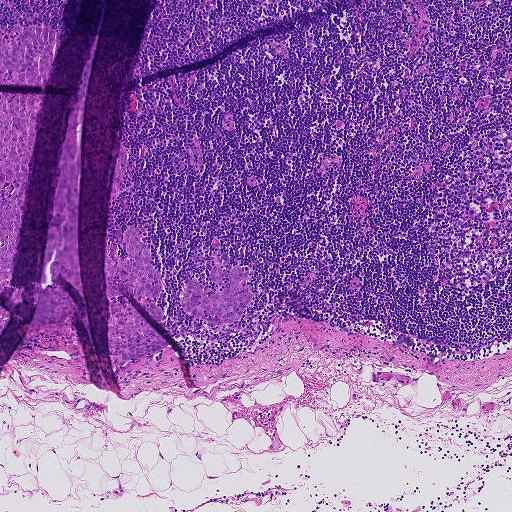
H&E-stained section of a sentinel lymph node (breast cancer), from a whole-slide image, viewed at about 5×: the field is about 0.93 mm across.
Question: Which parts of this field are metastatic tumour? Answer with the outline of each region, in pixels.
Answer: Outlines of five tumour regions, largest first (closed clockwise paths, crop pixels): region 1: (133, 224), (150, 250), (161, 281), (158, 297), (147, 300), (161, 309), (168, 330), (133, 287), (116, 283), (116, 289), (168, 344), (144, 359), (128, 360), (119, 358), (110, 345), (106, 296), (106, 240), (107, 242), (115, 242), (120, 258), (129, 259), (124, 253), (123, 236), (125, 227); region 2: (0, 95), (41, 96), (24, 179), (24, 202), (18, 218), (8, 280), (0, 289); region 3: (30, 26), (60, 30), (56, 50), (44, 85), (0, 81), (0, 35), (12, 39), (19, 36), (23, 29); region 4: (215, 264), (228, 271), (234, 266), (242, 266), (248, 276), (242, 280), (240, 284), (252, 294), (251, 301), (244, 306), (238, 321), (216, 323), (200, 321), (183, 312), (180, 305), (181, 297), (192, 276), (203, 286), (205, 294), (220, 293), (226, 278), (221, 284), (213, 283), (208, 277); region 5: (0, 310), (7, 314), (7, 322), (0, 328).
About 5% of this field is tumour.